Image:
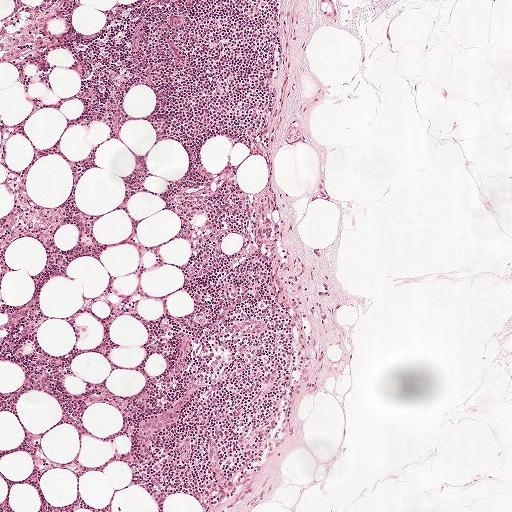
This is a crop of a whole-slide image: an H&E-stained breast-cancer sentinel lymph node section at roughly 5× magnification (the crop spans about 1 mm).
Question:
Is there metastatic carcinoma in this field?
Answer:
No: no metastatic tumour is outlined anywhere in this field.